Image:
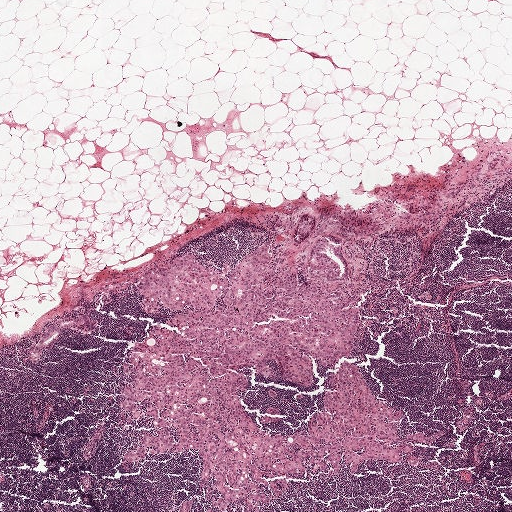
Lymph node section stained with H&E, from a whole-slide image of a breast-cancer sentinel node. Magnification about 2.5×, about 2.0 mm across the frame.
Question:
Is any metastatic breast cancer visible in this crop?
Answer:
Yes.
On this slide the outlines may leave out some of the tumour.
Boundaries of four metastatic tumour regions, simplified and listed clockwise, largest first: region 1: (337, 235), (350, 272), (321, 282), (360, 308), (353, 344), (329, 367), (309, 354), (306, 385), (276, 359), (272, 375), (246, 367), (242, 406), (270, 435), (309, 428), (351, 360), (403, 409), (390, 444), (415, 451), (352, 472), (343, 456), (338, 475), (307, 458), (260, 511), (207, 511), (197, 449), (125, 461), (158, 427), (124, 420), (121, 364), (179, 331), (172, 308), (136, 303), (186, 253), (229, 273), (265, 242), (259, 286), (293, 270), (301, 285), (315, 241); region 2: (50, 332), (53, 333), (56, 338), (56, 342), (52, 348), (47, 350), (44, 348), (41, 361), (30, 362), (27, 357), (27, 350), (42, 335); region 3: (308, 217), (311, 217), (313, 220), (313, 229), (309, 235), (296, 243), (294, 238), (302, 221); region 4: (421, 432), (426, 434), (426, 435), (425, 441), (423, 442), (411, 440), (407, 438), (408, 435), (417, 434).
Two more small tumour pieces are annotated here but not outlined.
The annotated tumour makes up about 15% of the crop.